Image:
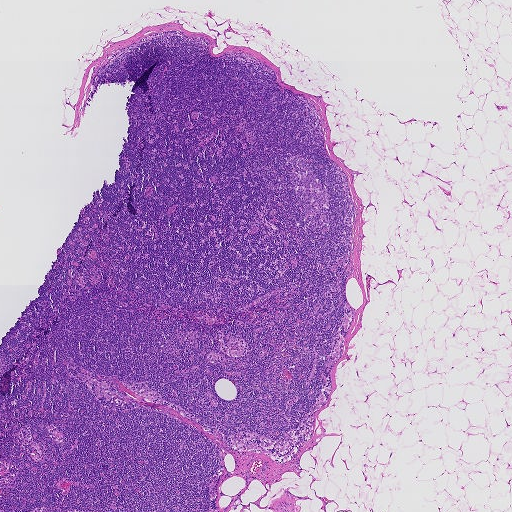
Lymph node section stained with H&E, from a whole-slide image of a breast-cancer sentinel node. Magnification about 2.5×, about 1.9 mm across the frame.
Question:
Is any metastatic breast cancer visible in this crop?
Answer:
No. No metastatic tumour is outlined in this field.